Question: 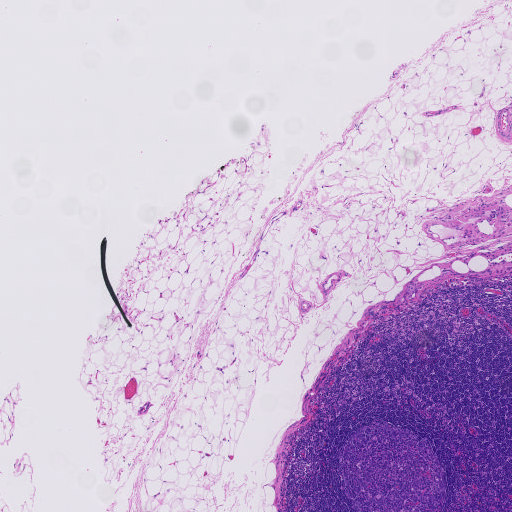
A 1.9-mm field of an H&E-stained sentinel lymph node from a breast-cancer patient (whole-slide image), shown at about 2.5×.
What fraction of the image area is metastatic tumour?

Choices:
 (A) about 25% to 45%
 (B) about 50% or more
 (C) about 5% or less
 (D) none: no tumour is outlined
 (E) about 10% to 20%

Answer: (C) about 5% or less
Under 5% of the field is tumour.
The outlined metastatic tumour's edge, as a closed clockwise path of 10 points: (419, 282), (425, 283), (422, 289), (416, 292), (412, 298), (406, 299), (403, 299), (402, 296), (405, 289), (405, 286).